Question: 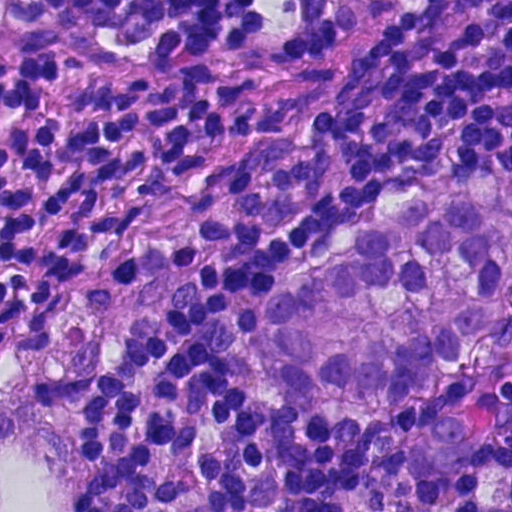
About what magnification does this crop show?

Choices:
 (A) about 2.5×
 (B) about 20×
 (C) about 10×
 (D) about 40×
 (E) about 5×

Answer: (D) about 40×
This is a crop of a whole-slide image: an H&E-stained breast-cancer sentinel lymph node section at roughly 40× magnification (the crop spans about 0.12 mm).
Tumour region outline (a closed clockwise path, crop pixels): (442, 159), (511, 164), (511, 340), (478, 393), (407, 428), (326, 428), (256, 381), (244, 300), (302, 244).
About 20% of the image area is annotated as tumour.